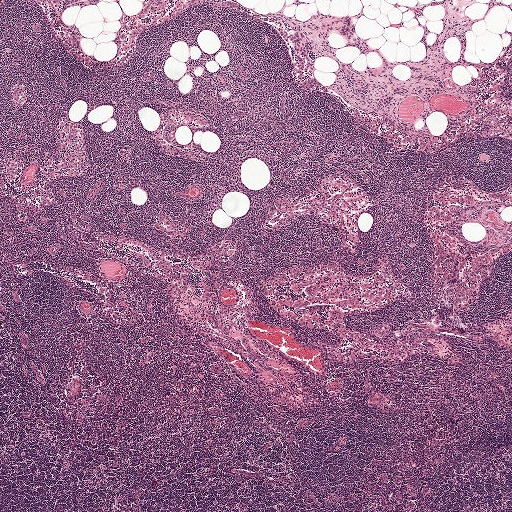
Lymph node section stained with H&E, from a whole-slide image of a breast-cancer sentinel node. Magnification about 2.5×, about 2.0 mm across the frame.